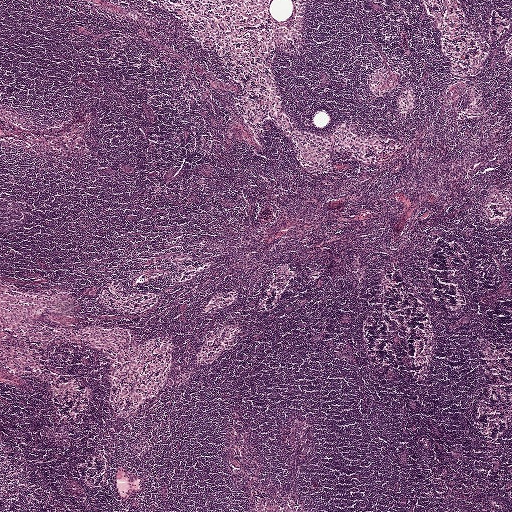
This is a crop of a whole-slide image: an H&E-stained breast-cancer sentinel lymph node section at roughly 2.5× magnification (the crop spans about 2.0 mm).
Question: Does this lymph node field contain metastatic tumour?
Answer: No: no metastatic tumour is outlined anywhere in this field.